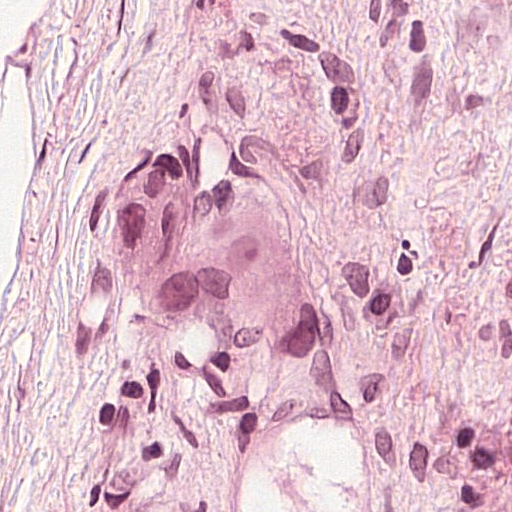
Lymph node section stained with H&E, from a whole-slide image of a breast-cancer sentinel node. Magnification about 40×, about 0.12 mm across the frame.
Boundaries of three metastatic tumour regions, simplified and listed clockwise, largest first: region 1: (132, 113), (192, 122), (254, 172), (317, 203), (350, 250), (345, 356), (295, 377), (217, 363), (167, 316), (89, 272), (58, 222), (58, 200), (70, 159), (98, 128); region 2: (511, 418), (511, 511), (497, 511), (489, 500), (486, 484), (482, 478), (482, 444), (501, 425); region 3: (102, 500), (136, 506), (152, 506), (152, 509), (153, 511), (88, 511), (89, 509), (98, 506).
The annotated tumour makes up about 20% of the crop.